Question: 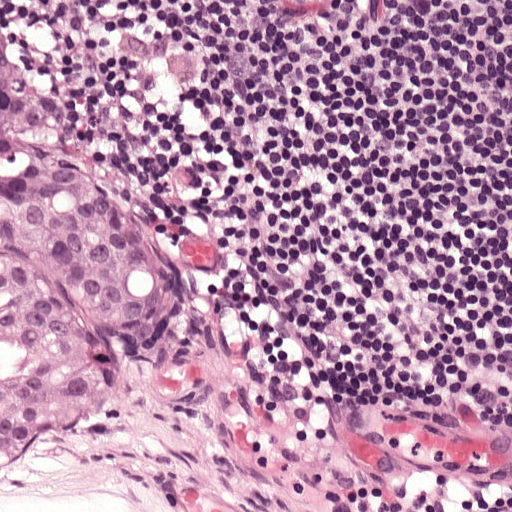
Lymph node section stained with H&E, from a whole-slide image of a breast-cancer sentinel node. Magnification about 20×, about 0.25 mm across the frame.
Roughly what share of this field is metastatic tumour?

Choices:
 (A) about 25% to 45%
 (B) about 5% or less
 (C) about 10% to 20%
 (D) about 50% or more
 (E) none: no tumour is outlined

Answer: (C) about 10% to 20%
About 15% of the field is tumour.
Tumour region outline (a closed clockwise path, crop pixels): (0, 35), (54, 142), (142, 196), (173, 236), (186, 284), (169, 332), (121, 350), (111, 398), (82, 442), (0, 463).